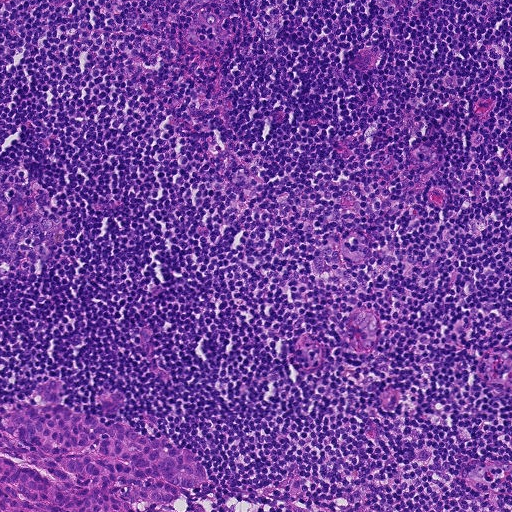
A 0.46-mm field of an H&E-stained sentinel lymph node from a breast-cancer patient (whole-slide image), shown at about 10×.
Tumour region outline (a closed clockwise path, crop pixels): (56, 375), (65, 393), (58, 404), (100, 420), (101, 396), (121, 391), (122, 410), (107, 422), (164, 437), (200, 456), (208, 474), (202, 491), (182, 490), (190, 509), (0, 511), (0, 416), (43, 403), (36, 402), (36, 381).
About 5% of the image area is annotated as tumour.